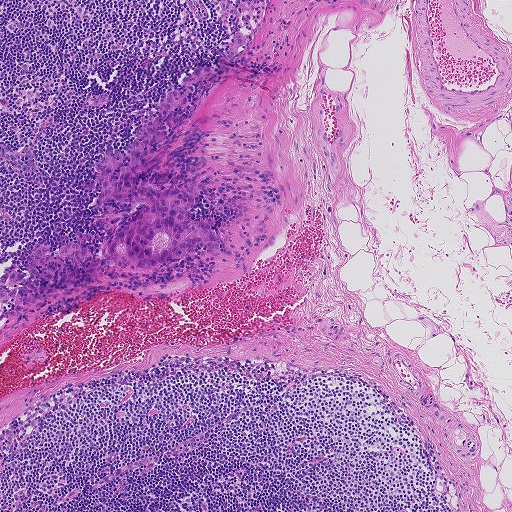
This is a crop of a whole-slide image: an H&E-stained breast-cancer sentinel lymph node section at roughly 5× magnification (the crop spans about 0.93 mm).
Boundaries of two metastatic tumour regions, simplified and listed clockwise, largest first: region 1: (235, 34), (242, 34), (246, 40), (234, 58), (191, 86), (186, 108), (167, 118), (165, 158), (139, 182), (161, 191), (198, 188), (198, 202), (186, 210), (208, 224), (219, 256), (212, 258), (202, 247), (141, 272), (105, 261), (109, 240), (139, 207), (111, 200), (120, 221), (101, 227), (107, 205), (95, 198), (99, 163), (108, 151), (139, 139), (134, 131), (151, 121), (165, 95), (173, 89), (182, 93), (188, 86), (181, 85), (182, 78), (203, 66), (218, 67); region 2: (77, 232), (89, 233), (95, 238), (88, 242), (87, 246), (91, 254), (90, 258), (82, 260), (69, 257), (66, 259), (54, 271), (53, 279), (49, 281), (33, 278), (30, 275), (20, 282), (38, 294), (39, 303), (36, 306), (23, 306), (13, 298), (0, 300), (0, 288), (10, 289), (0, 285), (2, 275), (13, 269), (25, 272), (28, 260), (35, 249), (34, 245), (50, 242), (51, 251), (49, 254), (46, 254), (54, 256), (59, 245), (62, 243), (75, 244), (77, 243).
Tumour covers about 5% of the frame.